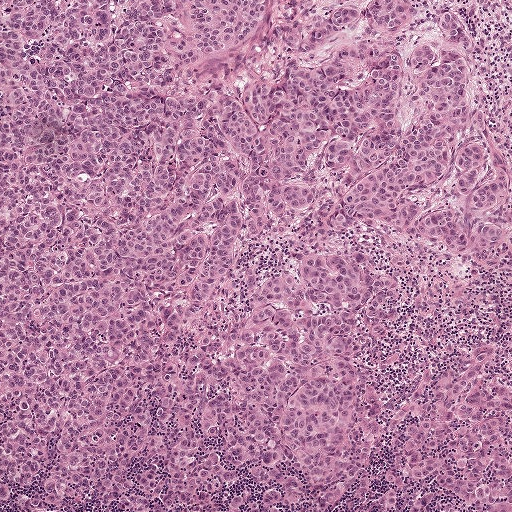
A 1-mm field of an H&E-stained sentinel lymph node from a breast-cancer patient (whole-slide image), shown at about 5×.
Question: Which parts of this field are metastatic tumour?
Answer: Metastatic tumour covers the whole field.
Tumour covers over 95% of the frame.